A 0.5-mm field of an H&E-stained sentinel lymph node from a breast-cancer patient (whole-slide image), shown at about 10×.
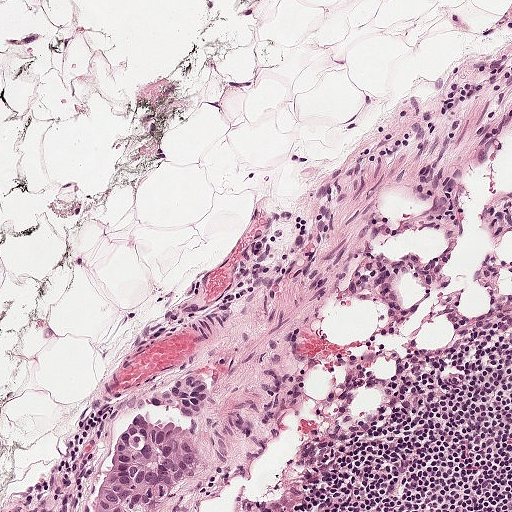
The outlined metastatic tumour's edge, as a closed clockwise path of 12 points: (203, 368), (212, 371), (212, 401), (206, 416), (210, 454), (200, 480), (160, 511), (95, 511), (108, 459), (128, 409), (135, 401), (180, 375).
Tumour covers about 5% of the frame.